Lymph node section stained with H&E, from a whole-slide image of a breast-cancer sentinel node. Magnification about 2.5×, about 2.0 mm across the frame.
Image:
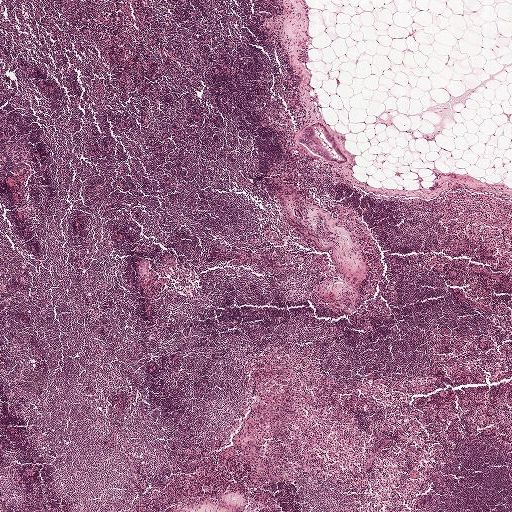
Question:
Where is the metastatic tumour in this field?
Answer:
Two metastatic tumour regions, each outlined as a closed clockwise path in crop pixels (x, y), largest first: region 1: (319, 122), (319, 127), (315, 130), (319, 144), (323, 150), (323, 156), (320, 157), (316, 156), (312, 151), (297, 141), (297, 138), (299, 135), (305, 127); region 2: (141, 258), (150, 260), (151, 266), (151, 272), (143, 277), (139, 276), (139, 268), (135, 263), (136, 260).
Under 5% of this field is tumour.